A 1-mm field of an H&E-stained sentinel lymph node from a breast-cancer patient (whole-slide image), shown at about 5×.
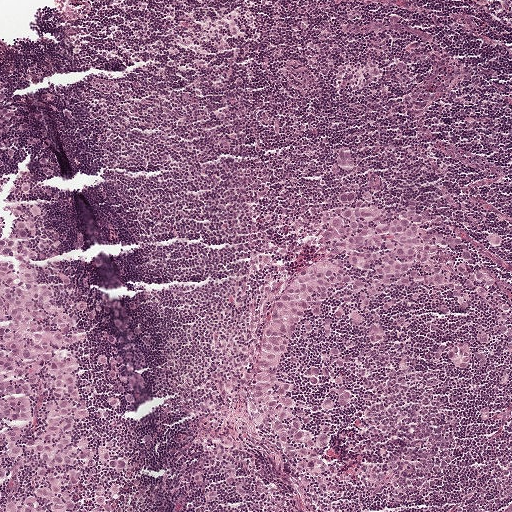
Metastatic tumour is annotated in this field.
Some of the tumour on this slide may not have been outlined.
Boundaries of two metastatic tumour regions, simplified and listed clockwise, largest first: region 1: (374, 201), (388, 213), (407, 207), (467, 241), (472, 273), (509, 316), (511, 364), (490, 351), (483, 373), (470, 366), (450, 376), (444, 356), (470, 347), (490, 322), (479, 306), (460, 317), (428, 292), (388, 322), (379, 354), (342, 331), (333, 337), (340, 375), (301, 346), (280, 352), (283, 366), (320, 378), (346, 402), (309, 431), (309, 438), (326, 434), (335, 506), (313, 498), (239, 417), (241, 373), (266, 315), (304, 268), (329, 204); region 2: (0, 157), (15, 162), (19, 186), (54, 240), (54, 264), (94, 317), (92, 330), (83, 330), (87, 344), (81, 383), (96, 432), (128, 468), (117, 511), (0, 511).
The annotated tumour makes up about 25% of the crop.